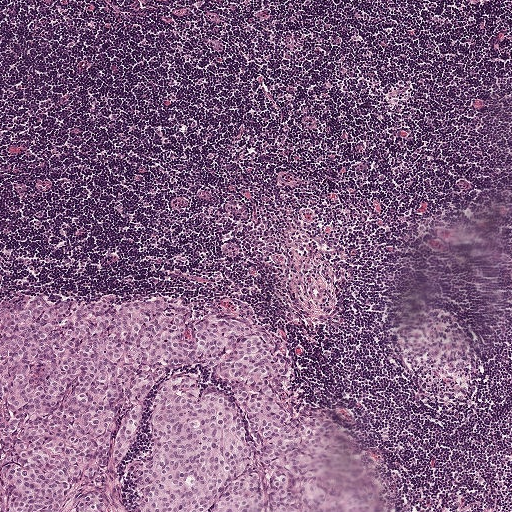
Lymph node section stained with H&E, from a whole-slide image of a breast-cancer sentinel node. Magnification about 5×, about 1 mm across the frame.
Question: Describe where the metastatic carcinoma lies in this crop.
Answer: Tumour region outline (a closed clockwise path, crop pixels): (140, 284), (246, 296), (276, 327), (311, 397), (360, 444), (389, 511), (0, 511), (0, 294).
Tumour covers about 25% of the frame.